Question: 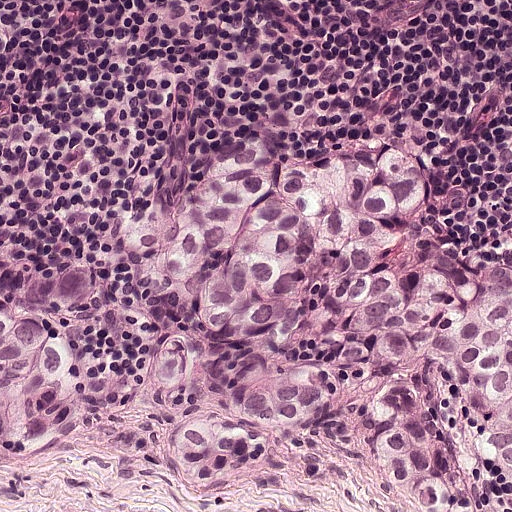
A 0.25-mm field of an H&E-stained sentinel lymph node from a breast-cancer patient (whole-slide image), shown at about 20×.
Roughly what share of this field is metastatic tumour?

Choices:
 (A) about 5% or less
 (B) about 10% to 20%
 (C) about 50% or more
 (D) about 25% to 45%
 (E) none: no tumour is outlined

Answer: (C) about 50% or more
About 50% of the field is tumour.
Outlines of two tumour regions, largest first (closed clockwise paths, crop pixels): region 1: (341, 126), (432, 152), (463, 262), (511, 263), (511, 495), (475, 511), (424, 511), (408, 500), (356, 386), (291, 428), (249, 484), (219, 494), (166, 472), (146, 419), (148, 326), (127, 256), (144, 208), (258, 130); region 2: (85, 252), (94, 271), (91, 299), (77, 308), (56, 312), (69, 318), (82, 352), (95, 371), (95, 398), (88, 422), (72, 438), (40, 443), (0, 441), (0, 262), (49, 262).